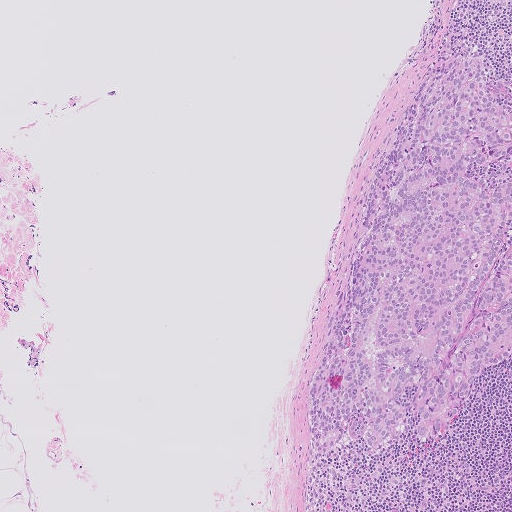
This is a crop of a whole-slide image: an H&E-stained breast-cancer sentinel lymph node section at roughly 5× magnification (the crop spans about 1.0 mm).
Tumour region outline (a closed clockwise path, crop pixels): (433, 56), (477, 56), (511, 87), (511, 156), (480, 172), (511, 180), (511, 361), (491, 369), (439, 439), (402, 436), (376, 450), (357, 412), (332, 450), (314, 456), (309, 386), (336, 285), (360, 240), (368, 183).
About 20% of this field is tumour.